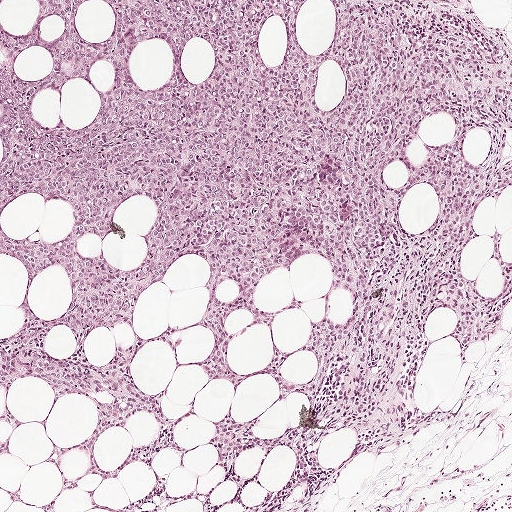
This is a crop of a whole-slide image: an H&E-stained breast-cancer sentinel lymph node section at roughly 5× magnification (the crop spans about 1 mm).
Metastatic tumour is annotated in this field.
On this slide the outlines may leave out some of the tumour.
Outlines of three tumour regions, largest first (closed clockwise paths, crop pixels): region 1: (36, 0), (100, 45), (102, 0), (310, 0), (320, 56), (330, 0), (422, 0), (511, 51), (461, 264), (501, 293), (497, 228), (511, 264), (501, 332), (463, 358), (428, 314), (417, 429), (326, 433), (281, 511), (212, 423), (308, 399), (205, 379), (195, 256), (83, 348), (145, 340), (190, 452), (152, 468), (199, 499), (90, 508), (151, 493), (133, 462), (83, 478), (56, 511), (0, 492), (53, 503), (99, 418), (0, 390), (0, 230), (74, 218), (0, 212); region 2: (6, 405), (10, 414), (24, 424), (14, 432), (9, 448), (10, 454), (0, 456), (0, 415); region 3: (209, 494), (210, 494), (210, 499), (211, 502), (217, 505), (217, 510), (217, 511), (204, 511), (203, 507), (203, 501), (204, 497).
Region 1 encloses 23 non-tumour holes totalling about 20% of its area.
About 60% of the image area is annotated as tumour.